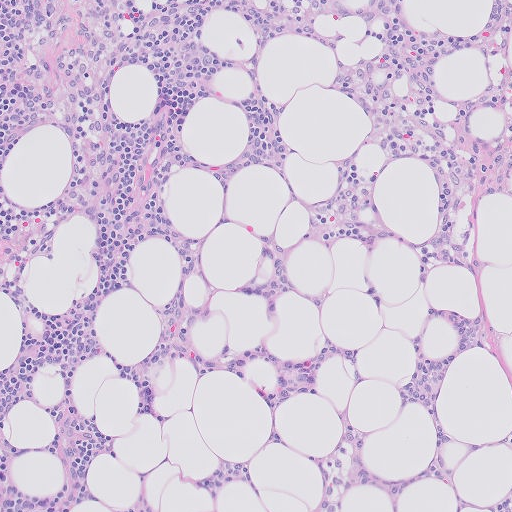
A 0.51-mm field of an H&E-stained sentinel lymph node from a breast-cancer patient (whole-slide image), shown at about 10×.